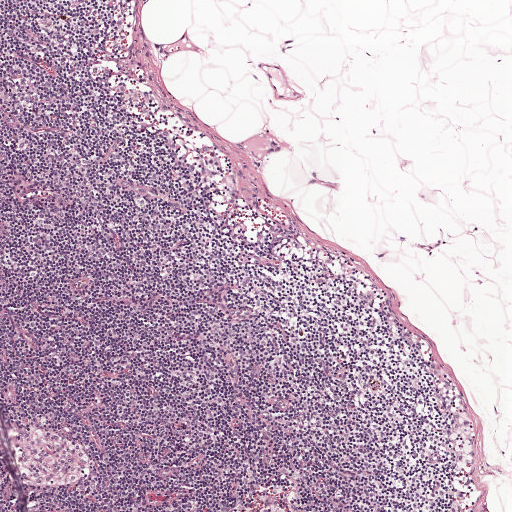
H&E-stained section of a sentinel lymph node (breast cancer), from a whole-slide image, viewed at about 5×: the field is about 1 mm across.